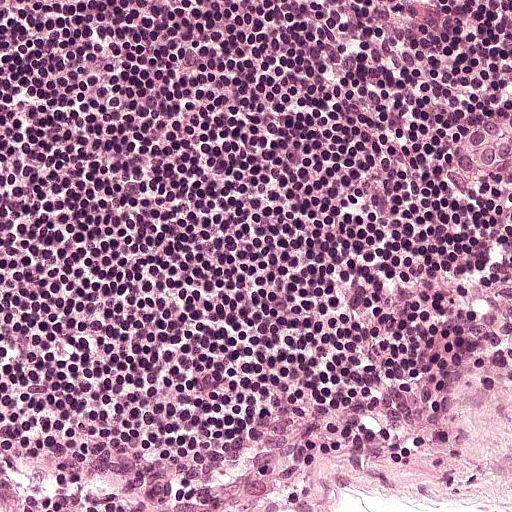
H&E-stained section of a sentinel lymph node (breast cancer), from a whole-slide image, viewed at about 20×: the field is about 0.25 mm across.
Question: Is any metastatic breast cancer visible in this crop?
Answer: No, this field holds no outlined metastasis.